Question: 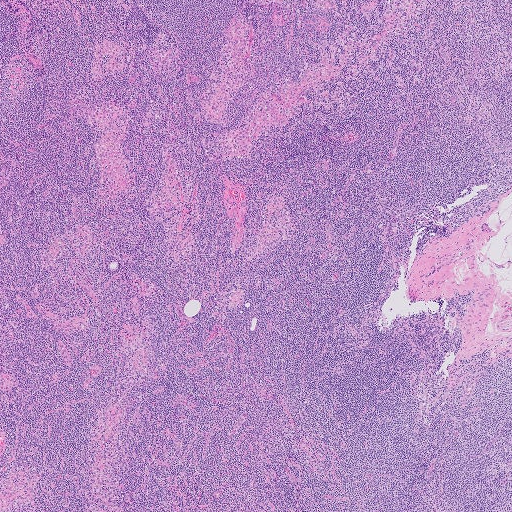
Which magnification is this H&E lymph node field most likely shown at?

Choices:
 (A) about 20×
 (B) about 10×
 (C) about 5×
 (D) about 2.5×
 (E) about 40×

Answer: (D) about 2.5×
H&E-stained section of a sentinel lymph node (breast cancer), from a whole-slide image, viewed at about 2.5×: the field is about 2.0 mm across.